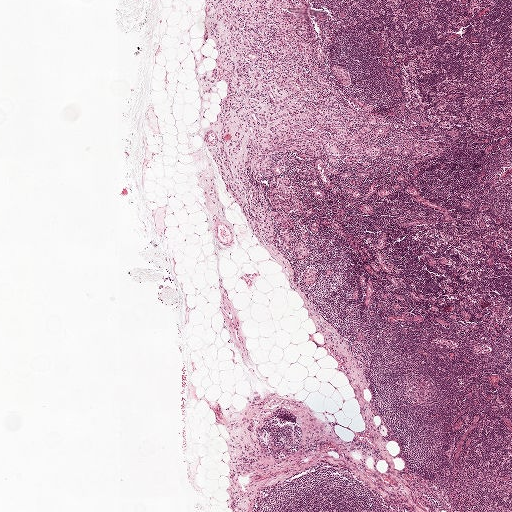
A 2.0-mm field of an H&E-stained sentinel lymph node from a breast-cancer patient (whole-slide image), shown at about 2.5×.
Boundaries of three metastatic tumour regions, simplified and listed clockwise, largest first: region 1: (208, 0), (288, 0), (285, 18), (307, 24), (298, 28), (313, 50), (333, 37), (316, 60), (339, 103), (362, 112), (355, 98), (383, 115), (356, 140), (379, 158), (336, 165), (295, 149), (272, 164), (294, 182), (300, 208), (278, 212), (309, 258), (252, 231), (221, 174), (229, 85); region 2: (306, 266), (313, 266), (318, 269), (318, 279), (314, 286), (306, 286), (303, 284), (303, 270); region 3: (336, 64), (340, 65), (349, 73), (350, 84), (348, 86), (345, 86), (340, 83), (333, 76), (332, 69), (333, 65).
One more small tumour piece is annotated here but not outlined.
The annotated tumour makes up about 10% of the crop.